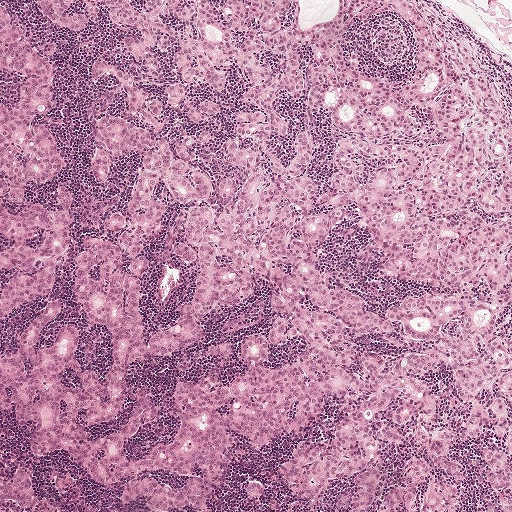
A 1-mm field of an H&E-stained sentinel lymph node from a breast-cancer patient (whole-slide image), shown at about 5×.
Outlines of five tumour regions, largest first (closed clockwise paths, crop pixels): region 1: (33, 0), (406, 0), (482, 66), (511, 113), (511, 452), (451, 446), (456, 511), (373, 511), (410, 442), (368, 511), (353, 480), (307, 501), (277, 475), (341, 398), (270, 452), (231, 433), (207, 511), (119, 503), (197, 467), (94, 484), (0, 412), (0, 345), (56, 298), (67, 310), (37, 346), (71, 323), (66, 384), (106, 376), (72, 261), (118, 237), (79, 206), (126, 214), (144, 154), (98, 182), (88, 123), (150, 133), (86, 67), (132, 71), (138, 31); region 2: (0, 7), (23, 27), (56, 81), (48, 111), (34, 124), (48, 123), (60, 138), (64, 168), (47, 182), (31, 184), (22, 195), (50, 209), (53, 187), (59, 184), (73, 199), (73, 236), (52, 286), (0, 320), (0, 285), (16, 272), (0, 270), (0, 253), (12, 248), (0, 235); region 3: (493, 448), (500, 453), (511, 470), (511, 511), (494, 510), (494, 511), (483, 511), (492, 499), (491, 489), (484, 480), (489, 474), (489, 470), (481, 460), (484, 451); region 4: (15, 468), (24, 470), (33, 501), (16, 511), (0, 511), (0, 479), (8, 478); region 5: (248, 481), (254, 481), (264, 487), (264, 492), (263, 496), (258, 499), (254, 499), (248, 497), (243, 488).
Region 1 encloses eight non-tumour holes totalling about 15% of its area.
The annotated tumour makes up about 70% of the crop.